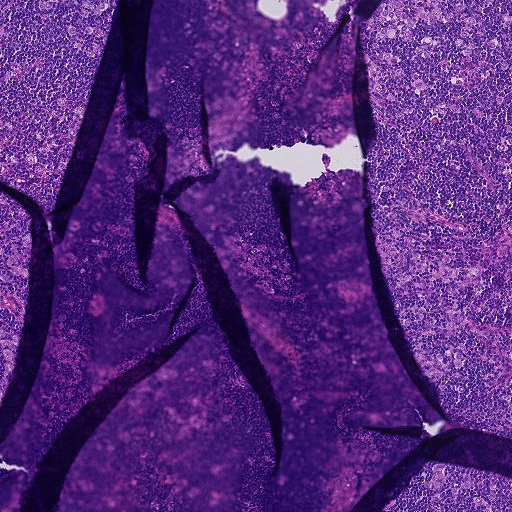
This is a crop of a whole-slide image: an H&E-stained breast-cancer sentinel lymph node section at roughly 5× magnification (the crop spans about 0.93 mm).
Metastatic tumour is annotated in this field.
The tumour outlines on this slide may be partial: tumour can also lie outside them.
Outlines of five tumour regions, largest first (closed clockwise paths, crop pixels): region 1: (380, 0), (511, 0), (511, 441), (458, 428), (395, 312), (368, 186), (378, 136), (360, 24); region 2: (0, 0), (119, 0), (53, 210), (45, 211), (0, 182); region 3: (0, 191), (26, 208), (32, 215), (33, 241), (28, 305), (17, 354), (0, 408); region 4: (432, 459), (511, 475), (511, 511), (482, 511), (470, 492), (451, 488), (433, 495), (423, 485); region 5: (330, 0), (359, 0), (352, 10).
About 30% of the image area is annotated as tumour.